Question: 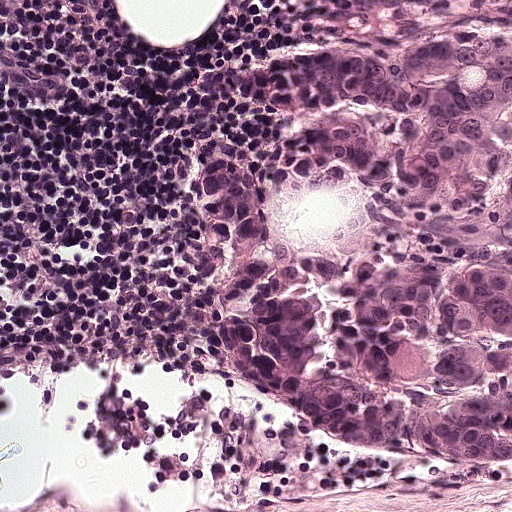
H&E-stained section of a sentinel lymph node (breast cancer), from a whole-slide image, viewed at about 20×: the field is about 0.25 mm across.
Roughly what share of this field is metastatic tumour?

Choices:
 (A) about 25% to 45%
 (B) about 10% to 20%
 (C) about 50% or more
 (D) none: no tumour is outlined
 (E) about 5% or less

Answer: (A) about 25% to 45%
About 35% of the field is tumour.
Tumour region outline (a closed clockwise path, crop pixels): (511, 0), (511, 490), (452, 490), (308, 442), (237, 408), (228, 386), (235, 340), (278, 252), (354, 268), (372, 250), (380, 226), (367, 190), (318, 134), (318, 86), (337, 52), (435, 47), (432, 16), (417, 2).